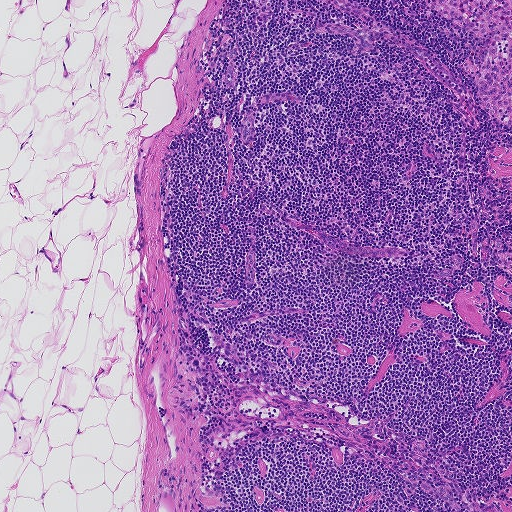
This is a crop of a whole-slide image: an H&E-stained breast-cancer sentinel lymph node section at roughly 5× magnification (the crop spans about 0.93 mm).
Question: Does this lymph node field contain metastatic tumour?
Answer: No. No metastatic tumour is outlined in this field.